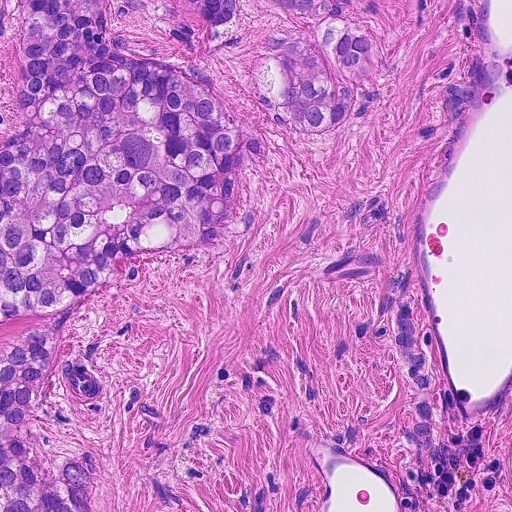
H&E-stained section of a sentinel lymph node (breast cancer), from a whole-slide image, viewed at about 20×: the field is about 0.23 mm across.
This field holds annotated metastatic tumour.
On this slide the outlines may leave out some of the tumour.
Tumour region outline (a closed clockwise path, crop pixels): (0, 0), (348, 0), (384, 32), (387, 68), (366, 98), (339, 125), (303, 132), (268, 122), (220, 73), (249, 133), (228, 240), (124, 274), (58, 353), (94, 364), (110, 402), (75, 402), (55, 373), (44, 434), (54, 458), (105, 441), (99, 511), (0, 511).
The annotated tumour makes up about 40% of the crop.